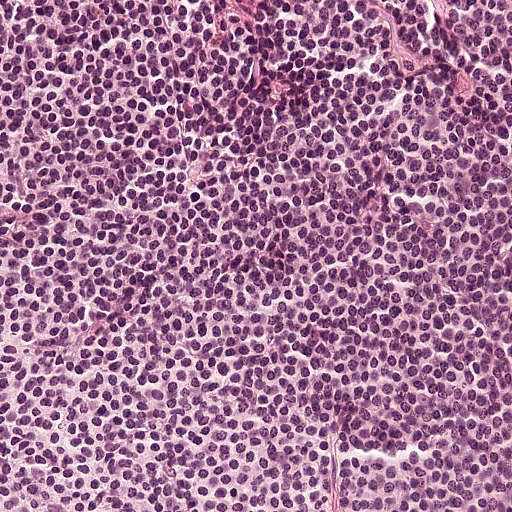
Lymph node section stained with H&E, from a whole-slide image of a breast-cancer sentinel node. Magnification about 20×, about 0.25 mm across the frame.
Question: Is any metastatic breast cancer visible in this crop?
Answer: No. No metastatic tumour is outlined in this field.